Question: 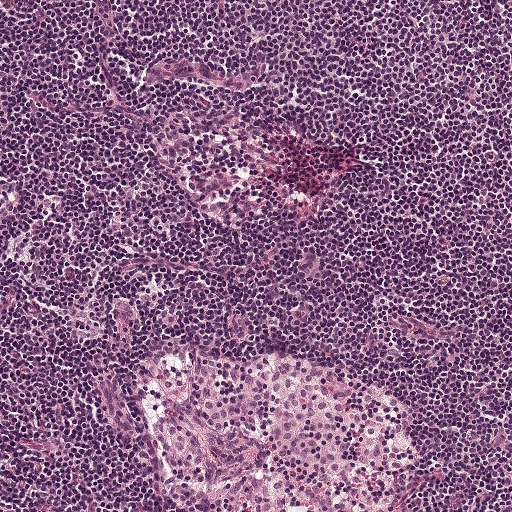
Which magnification is this H&E lymph node field most likely shown at?

Choices:
 (A) about 2.5×
 (B) about 20×
 (C) about 5×
 (D) about 10×
 (E) about 40×

Answer: (D) about 10×
A 0.5-mm field of an H&E-stained sentinel lymph node from a breast-cancer patient (whole-slide image), shown at about 10×.